Question: 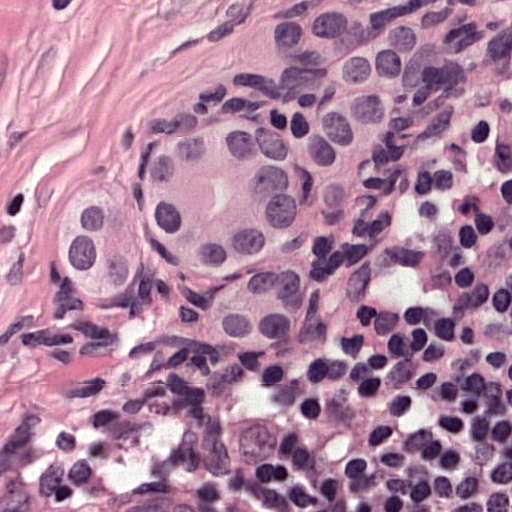
Which magnification is this H&E lymph node field most likely shown at?

Choices:
 (A) about 10×
 (B) about 40×
 (C) about 5×
 (D) about 2.5×
 (E) about 20×

Answer: (B) about 40×
A 0.12-mm field of an H&E-stained sentinel lymph node from a breast-cancer patient (whole-slide image), shown at about 40×.
One metastatic tumour region; its boundary, reduced to 16 corners and listed clockwise: (423, 3), (414, 109), (349, 214), (302, 254), (322, 294), (295, 348), (260, 355), (215, 341), (182, 281), (151, 303), (96, 314), (48, 272), (60, 191), (120, 142), (297, 96), (345, 49).
About 25% of the image area is annotated as tumour.